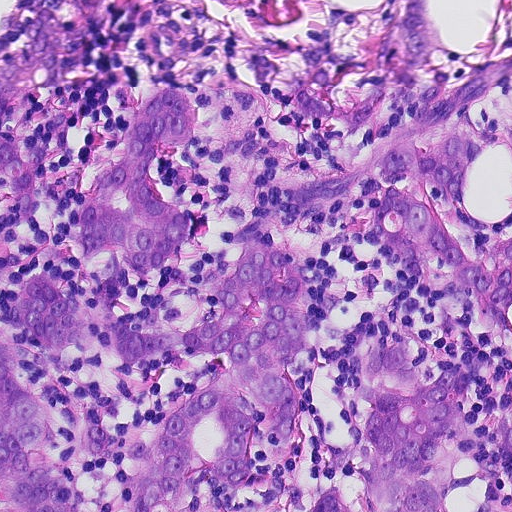
H&E-stained section of a sentinel lymph node (breast cancer), from a whole-slide image, viewed at about 20×: the field is about 0.23 mm across.
Outlines of two tumour regions, largest first (closed clockwise paths, crop pixels): region 1: (256, 84), (264, 123), (161, 154), (194, 228), (123, 304), (128, 326), (184, 302), (190, 323), (252, 234), (292, 252), (320, 352), (287, 371), (294, 480), (336, 486), (364, 339), (408, 332), (444, 358), (456, 338), (447, 275), (370, 236), (378, 152), (506, 120), (511, 164), (488, 146), (463, 182), (511, 230), (511, 302), (466, 400), (474, 421), (511, 394), (511, 449), (478, 435), (495, 511), (0, 511), (0, 333), (28, 279), (82, 272), (145, 104); region 2: (68, 0), (102, 0), (64, 72), (49, 89), (8, 115), (14, 137), (37, 140), (32, 162), (17, 181), (0, 182), (0, 71), (16, 60), (34, 19), (50, 4), (68, 16).
About 50% of the image area is annotated as tumour.